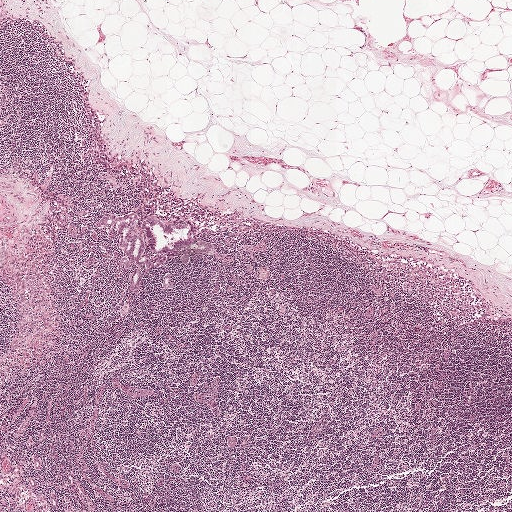
Lymph node section stained with H&E, from a whole-slide image of a breast-cancer sentinel node. Magnification about 2.5×, about 2.0 mm across the frame.
Three metastatic tumour regions, each outlined as a closed clockwise path in crop pixels (x, y), largest first: region 1: (132, 213), (144, 219), (156, 216), (168, 224), (177, 218), (191, 219), (198, 226), (199, 238), (213, 244), (215, 253), (194, 254), (185, 266), (179, 254), (160, 268), (143, 268), (139, 291), (132, 291), (130, 272), (119, 262), (122, 251), (116, 233), (101, 227), (99, 219), (105, 214); region 2: (169, 272), (170, 274), (171, 276), (172, 282), (173, 286), (173, 287), (172, 288), (166, 288), (161, 287), (162, 281), (163, 276), (165, 274); region 3: (125, 302), (129, 303), (130, 307), (128, 314), (123, 317), (120, 317), (119, 315), (119, 313), (122, 304).
Under 5% of the image area is annotated as tumour.